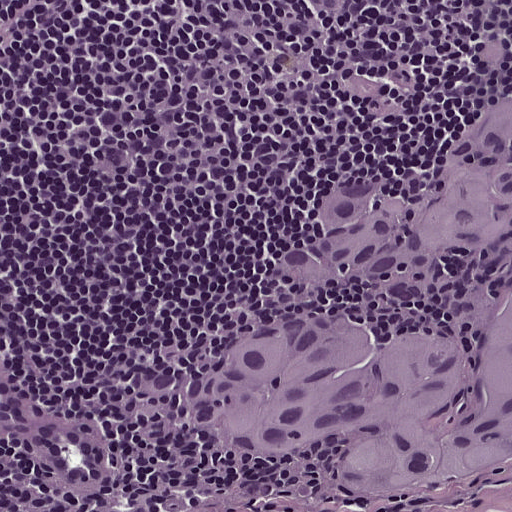
This is a crop of a whole-slide image: an H&E-stained breast-cancer sentinel lymph node section at roughly 20× magnification (the crop spans about 0.25 mm).
One metastatic tumour region; its boundary, reduced to 20 corners and listed clockwise: (511, 87), (511, 461), (448, 492), (352, 499), (319, 452), (256, 466), (228, 460), (126, 393), (126, 364), (152, 351), (211, 342), (265, 312), (359, 307), (381, 288), (322, 282), (252, 297), (242, 268), (330, 174), (391, 185), (428, 142).
Tumour covers about 35% of the frame.